Question: 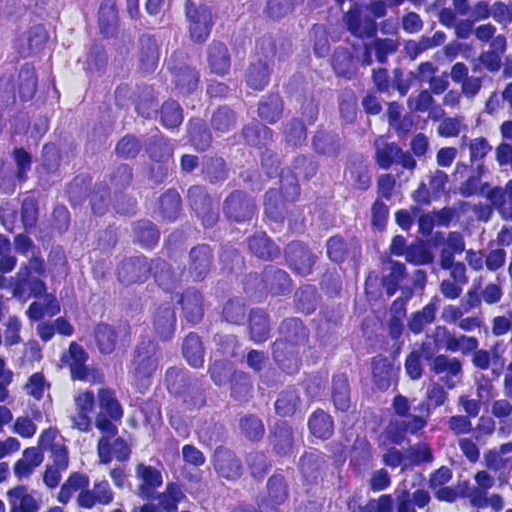
This is a crop of a whole-slide image: an H&E-stained breast-cancer sentinel lymph node section at roughly 40× magnification (the crop spans about 0.12 mm).
About how much of this crop is taken up by metastatic carcinoma?

Choices:
 (A) none: no tumour is outlined
 (B) about 10% to 20%
 (C) about 50% or more
 (D) about 25% to 45%
 (E) about 5% or less

Answer: (C) about 50% or more
About 65% of the field is tumour.
One metastatic tumour region; its boundary, reduced to 9 corners and listed clockwise: (0, 0), (338, 0), (362, 80), (399, 338), (395, 465), (376, 511), (191, 511), (31, 246), (0, 240).